Question: 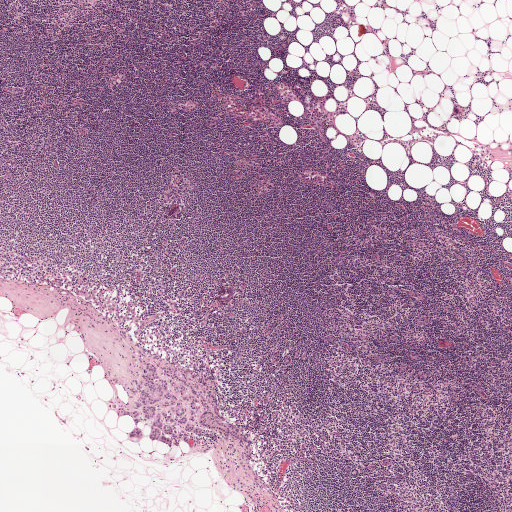
Lymph node section stained with H&E, from a whole-slide image of a breast-cancer sentinel node. Magnification about 2.5×, about 2.0 mm across the frame.
Roughly what share of this field is metastatic tumour?

Choices:
 (A) about 10% to 20%
 (B) none: no tumour is outlined
 (C) about 25% to 45%
 (D) about 5% or less
 (E) about 50% or more

Answer: (D) about 5% or less
Under 5% of the field is tumour.
Boundaries of two metastatic tumour regions, simplified and listed clockwise, largest first: region 1: (148, 362), (167, 380), (170, 392), (186, 408), (183, 417), (196, 427), (200, 415), (208, 411), (243, 437), (208, 428), (186, 433), (188, 441), (179, 439), (179, 446), (173, 440), (170, 448), (152, 441), (151, 426), (158, 414), (182, 417), (170, 406), (162, 408), (168, 399), (163, 396), (151, 406), (156, 412), (149, 419), (142, 413), (146, 406), (139, 408), (143, 436), (132, 438), (135, 418), (119, 418), (112, 405), (133, 410), (140, 395), (129, 388), (136, 379), (145, 387); region 2: (168, 364), (188, 369), (195, 375), (197, 384), (205, 395), (214, 395), (215, 399), (208, 404), (209, 408), (205, 411), (202, 409), (201, 405), (195, 421), (192, 421), (190, 402), (183, 401), (175, 394), (164, 366).